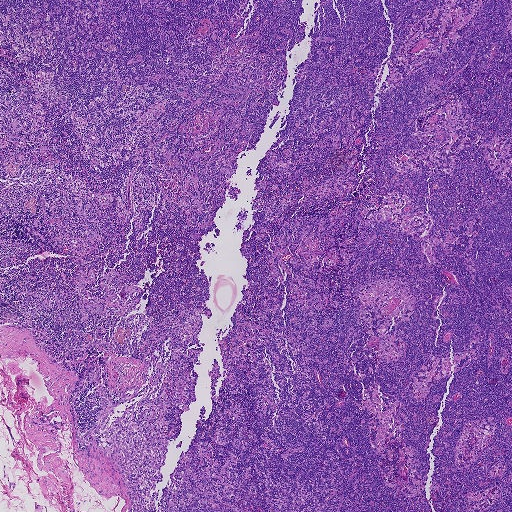
Lymph node section stained with H&E, from a whole-slide image of a breast-cancer sentinel node. Magnification about 2.5×, about 1.9 mm across the frame.
Question: Is there metastatic carcinoma in this field?
Answer: No: no metastatic tumour is outlined anywhere in this field.